Question: 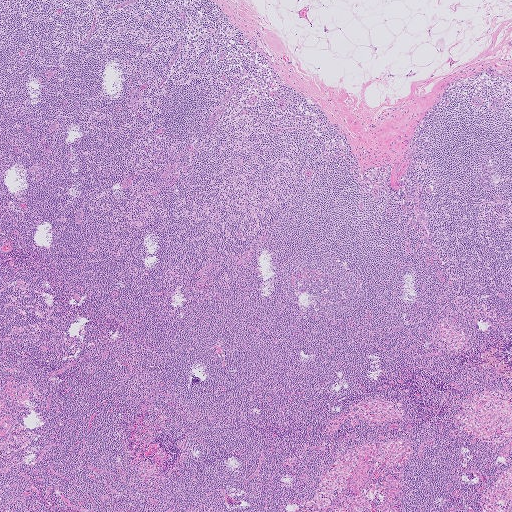
At roughly what magnification is this field shown?

Choices:
 (A) about 2.5×
 (B) about 40×
 (C) about 10×
 (D) about 20×
 (E) about 5×

Answer: (A) about 2.5×
H&E-stained section of a sentinel lymph node (breast cancer), from a whole-slide image, viewed at about 2.5×: the field is about 2.0 mm across.